This is a crop of a whole-slide image: an H&E-stained breast-cancer sentinel lymph node section at roughly 5× magnification (the crop spans about 0.93 mm).
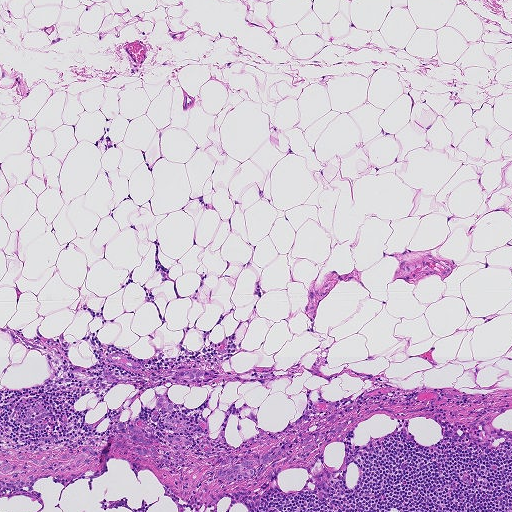
The outlined metastatic tumour's edge, as a closed clockwise path of 38 points: (108, 352), (160, 368), (280, 370), (269, 372), (284, 376), (268, 381), (170, 387), (170, 400), (208, 421), (208, 436), (222, 429), (234, 447), (258, 432), (248, 412), (252, 410), (263, 430), (272, 431), (298, 420), (308, 399), (367, 402), (355, 414), (379, 408), (307, 460), (230, 483), (211, 478), (213, 454), (161, 461), (116, 451), (83, 465), (3, 482), (0, 449), (92, 440), (144, 406), (154, 407), (170, 382), (152, 388), (106, 383), (101, 358).
The annotated tumour makes up about 5% of the crop.